Question: 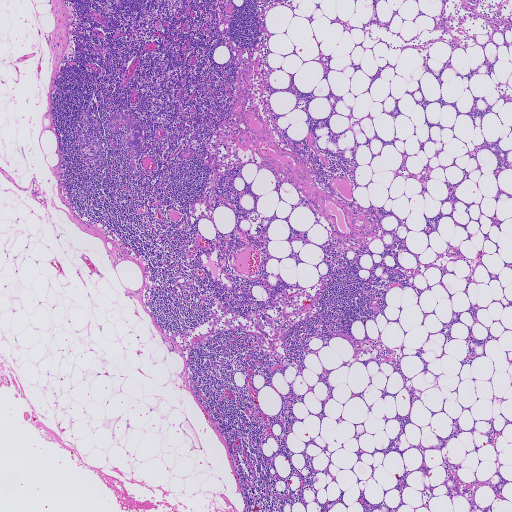
At roughly what magnification is this field shown?

Choices:
 (A) about 40×
 (B) about 20×
 (C) about 2.5×
 (D) about 10×
 (E) about 5×

Answer: (C) about 2.5×
A 1.9-mm field of an H&E-stained sentinel lymph node from a breast-cancer patient (whole-slide image), shown at about 2.5×.
One metastatic tumour region; its boundary, reduced to 15 corners and listed clockwise: (118, 111), (135, 121), (143, 129), (143, 140), (140, 151), (132, 153), (126, 144), (130, 134), (126, 131), (126, 121), (120, 121), (120, 130), (115, 132), (108, 126), (112, 115).
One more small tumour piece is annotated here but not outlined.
Under 5% of the image area is annotated as tumour.